Question: 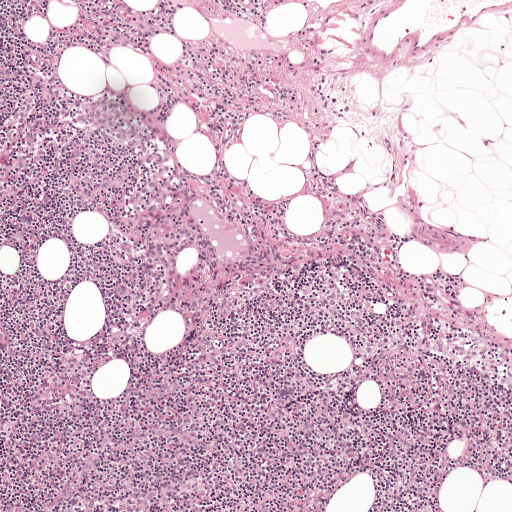
At roughly what magnification is this field shown?

Choices:
 (A) about 5×
 (B) about 20×
 (C) about 2.5×
 (D) about 10×
 (E) about 40×

Answer: (A) about 5×
A 1-mm field of an H&E-stained sentinel lymph node from a breast-cancer patient (whole-slide image), shown at about 5×.